Lymph node section stained with H&E, from a whole-slide image of a breast-cancer sentinel node. Magnification about 20×, about 0.25 mm across the frame.
Question: 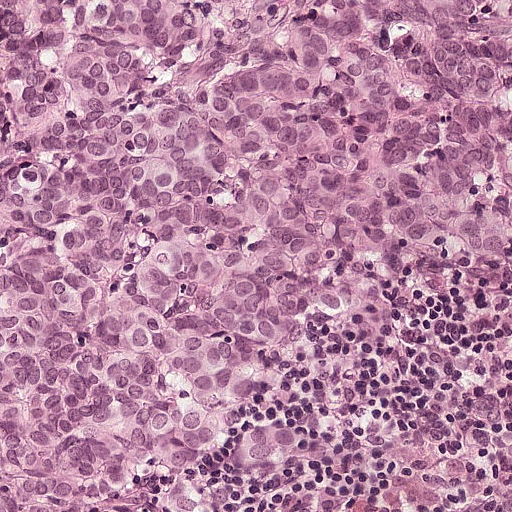
About how much of this crop is taken up by metastatic carcinoma?

Choices:
 (A) about 10% to 20%
 (B) about 25% to 45%
 (C) none: no tumour is outlined
 (D) about 5% or less
 (E) about 50% or more

Answer: (E) about 50% or more
About 90% of the field is tumour.
One metastatic tumour region; its boundary, reduced to 7 corners and listed clockwise: (0, 0), (511, 0), (511, 306), (352, 424), (304, 464), (274, 510), (0, 511).